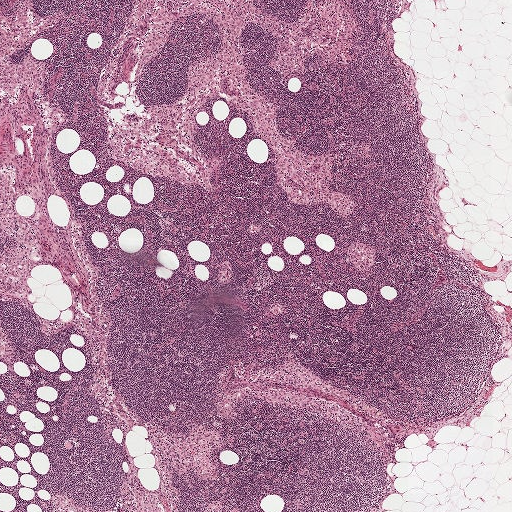
A 2.0-mm field of an H&E-stained sentinel lymph node from a breast-cancer patient (whole-slide image), shown at about 2.5×.
Question: Does this lymph node field contain metastatic tumour?
Answer: No, this field holds no outlined metastasis.